Image:
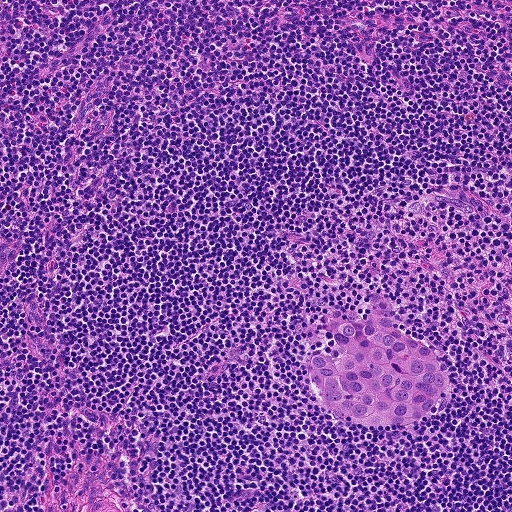
H&E-stained section of a sentinel lymph node (breast cancer), from a whole-slide image, viewed at about 10×: the field is about 0.46 mm across.
Question:
Where is the metastatic tumour in this field?
Answer:
Metastatic tumour outline, simplified to 16 points and listed clockwise in crop pixels (x, y): (368, 315), (392, 320), (431, 350), (446, 368), (447, 391), (436, 412), (416, 425), (365, 431), (334, 420), (316, 404), (308, 381), (308, 357), (318, 351), (337, 354), (329, 339), (344, 320).
The annotated tumour makes up about 5% of the crop.